Image:
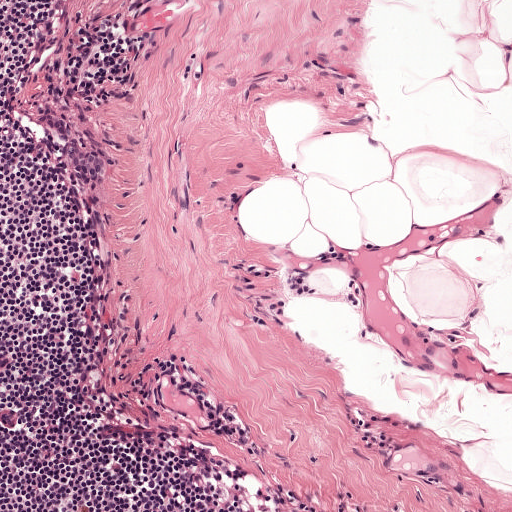
Lymph node section stained with H&E, from a whole-slide image of a breast-cancer sentinel node. Magnification about 10×, about 0.5 mm across the frame.
Question:
Which parts of this field are metastatic tumour?
Answer:
Tumour region outline (a closed clockwise path, crop pixels): (38, 106), (48, 107), (86, 140), (103, 158), (107, 169), (107, 181), (96, 185), (84, 182), (73, 176), (53, 132), (36, 115).
The annotated tumour makes up under 5% of the crop.